This is a crop of a whole-slide image: an H&E-stained breast-cancer sentinel lymph node section at roughly 20× magnification (the crop spans about 0.25 mm).
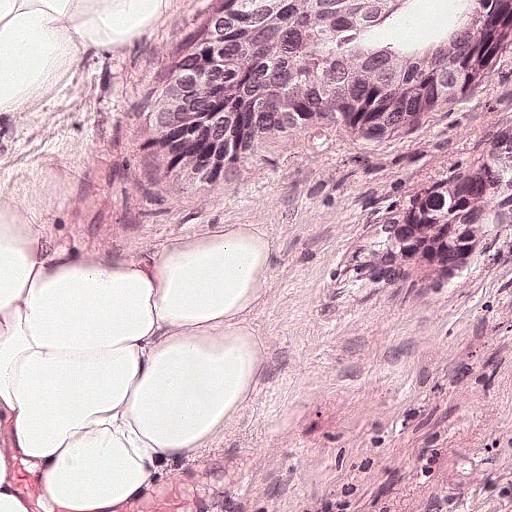
Boundaries of two metastatic tumour regions, simplified and listed clockwise, largest first: region 1: (511, 0), (511, 27), (463, 104), (421, 145), (385, 164), (276, 159), (240, 195), (199, 204), (166, 194), (144, 172), (136, 110), (151, 73), (221, 4); region 2: (510, 116), (511, 250), (470, 282), (412, 298), (360, 300), (346, 258), (368, 223), (396, 200), (449, 172).
About 25% of the image area is annotated as tumour.